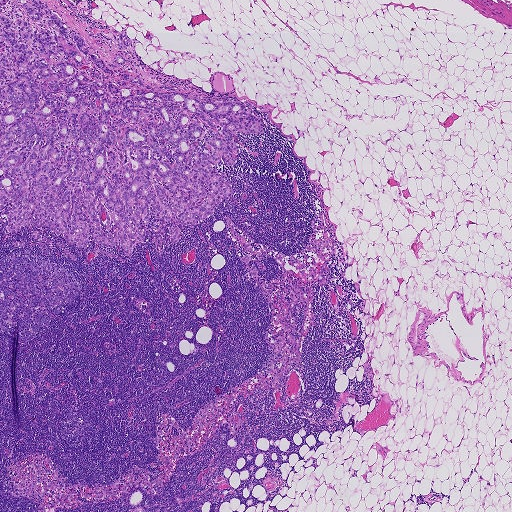
This is a crop of a whole-slide image: an H&E-stained breast-cancer sentinel lymph node section at roughly 2.5× magnification (the crop spans about 1.9 mm).
Tumour region outline (a closed clockwise path, crop pixels): (0, 0), (43, 1), (104, 63), (116, 52), (130, 60), (117, 66), (124, 87), (242, 103), (263, 120), (261, 134), (236, 131), (235, 165), (210, 163), (232, 195), (178, 226), (177, 242), (154, 210), (130, 257), (91, 234), (79, 248), (45, 225), (38, 238), (32, 224), (4, 234).
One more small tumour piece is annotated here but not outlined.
Tumour covers about 15% of the frame.